Question: 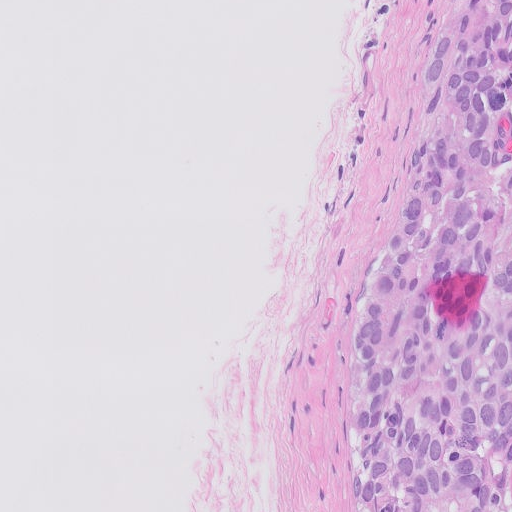
This is a crop of a whole-slide image: an H&E-stained breast-cancer sentinel lymph node section at roughly 20× magnification (the crop spans about 0.26 mm).
Roughly what share of this field is metastatic tumour?

Choices:
 (A) about 5% or less
 (B) about 10% to 20%
 (C) about 25% to 45%
 (D) none: no tumour is outlined
 (E) about 50% or more

Answer: (C) about 25% to 45%
About 25% of the field is tumour.
Tumour region outline (a closed clockwise path, crop pixels): (459, 0), (511, 0), (511, 449), (493, 511), (344, 511), (364, 356), (352, 314), (422, 122), (440, 21).
Question: 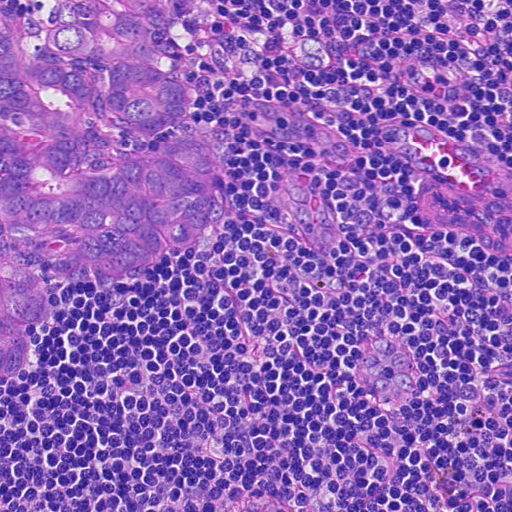
Lymph node section stained with H&E, from a whole-slide image of a breast-cancer sentinel node. Magnification about 20×, about 0.23 mm across the frame.
Roughly what share of this field is metastatic tumour?

Choices:
 (A) about 50% or more
 (B) about 10% to 20%
 (C) about 25% to 45%
 (D) about 5% or less
 (E) none: no tumour is outlined

Answer: (B) about 10% to 20%
About 20% of the field is tumour.
One metastatic tumour region; its boundary, reduced to 17 corners and listed clockwise: (0, 0), (211, 0), (174, 30), (184, 56), (176, 75), (190, 100), (186, 129), (214, 136), (226, 161), (226, 214), (211, 237), (170, 249), (140, 278), (36, 274), (46, 309), (16, 374), (0, 381).
Question: 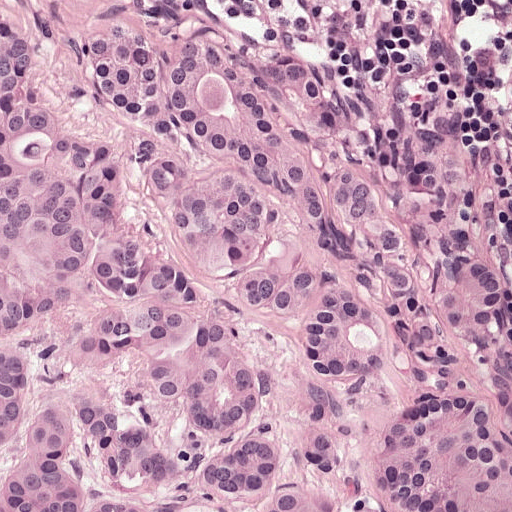
H&E-stained section of a sentinel lymph node (breast cancer), from a whole-slide image, viewed at about 20×: the field is about 0.25 mm across.
Roughly what share of this field is metastatic tumour?

Choices:
 (A) about 5% or less
 (B) none: no tumour is outlined
 (C) about 50% or more
 (D) about 25% to 45%
 (E) about 10% to 20%

Answer: (C) about 50% or more
About 65% of the field is tumour.
Boundaries of four metastatic tumour regions, simplified and listed clockwise, largest first: region 1: (122, 16), (288, 56), (340, 103), (360, 172), (420, 262), (489, 262), (501, 295), (449, 332), (452, 368), (424, 388), (394, 376), (392, 344), (340, 467), (315, 477), (298, 321), (248, 313), (183, 254), (89, 30); region 2: (0, 20), (64, 126), (114, 140), (140, 239), (272, 365), (245, 435), (340, 511), (0, 511), (20, 444), (69, 401), (176, 448), (240, 437), (190, 430), (186, 398), (150, 390), (139, 354), (77, 366), (77, 334), (128, 297), (88, 270), (0, 344); region 3: (444, 392), (477, 402), (511, 429), (511, 511), (372, 511), (361, 450), (378, 420), (409, 400); region 4: (0, 350), (18, 356), (26, 362), (26, 401), (8, 435), (0, 439).
Question: 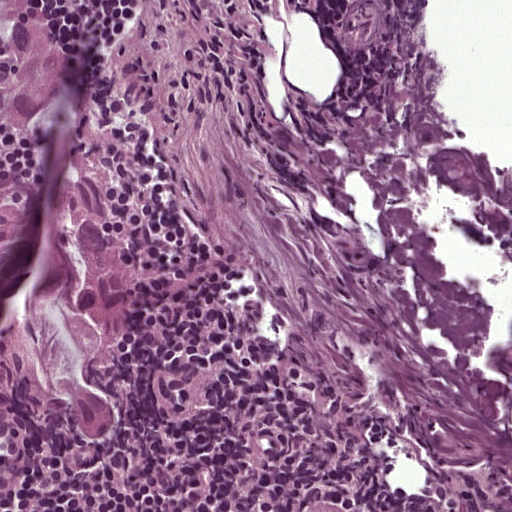
Lymph node section stained with H&E, from a whole-slide image of a breast-cancer sentinel node. Magnification about 20×, about 0.25 mm across the frame.
Roughly what share of this field is metastatic tumour?

Choices:
 (A) about 25% to 45%
 (B) about 50% or more
 (C) about 5% or less
 (D) about 10% to 20%
 (E) none: no tumour is outlined

Answer: (D) about 10% to 20%
About 15% of the field is tumour.
One metastatic tumour region; its boundary, reduced to 9 corners and listed clockwise: (0, 0), (46, 0), (79, 132), (104, 181), (126, 285), (128, 392), (118, 446), (68, 434), (0, 353).